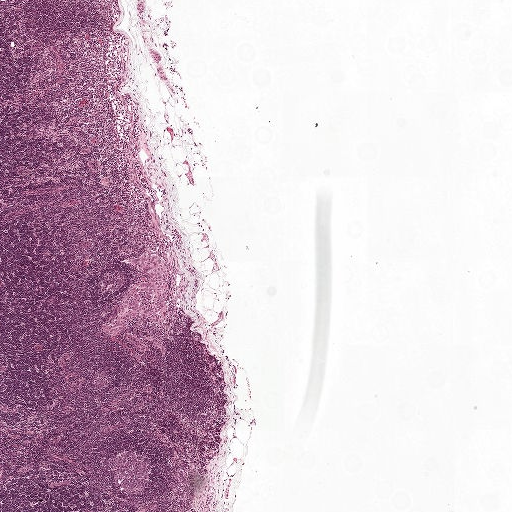
This is a crop of a whole-slide image: an H&E-stained breast-cancer sentinel lymph node section at roughly 2.5× magnification (the crop spans about 2.0 mm).
Question: Show where the tumour is in this image.
Answer: Tumour region outline (a closed clockwise path, crop pixels): (147, 251), (159, 254), (169, 264), (171, 317), (167, 322), (156, 325), (140, 314), (122, 332), (116, 336), (110, 336), (102, 331), (101, 327), (117, 315), (131, 288), (138, 283), (149, 281), (144, 271), (127, 260).
The annotated tumour makes up under 5% of the crop.

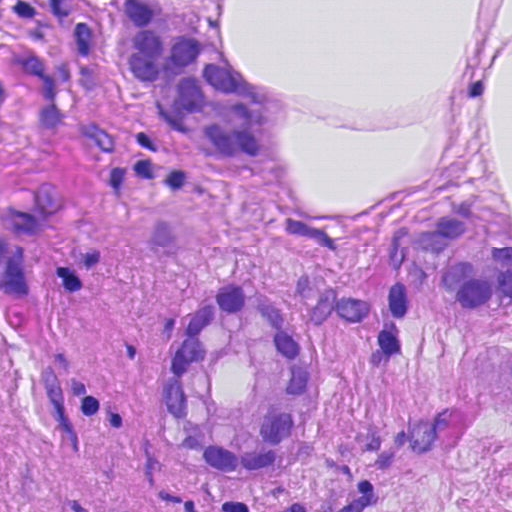
H&E-stained section of a sentinel lymph node (breast cancer), from a whole-slide image, viewed at about 40×: the field is about 0.12 mm across.
Question: Show where the tumour is in this image.
Answer: Three metastatic tumour regions, each outlined as a closed clockwise path in crop pixels (x, y), largest first: region 1: (244, 267), (313, 311), (340, 390), (311, 466), (236, 490), (166, 450), (146, 373), (186, 303); region 2: (456, 184), (501, 250), (511, 250), (511, 306), (426, 306), (380, 242), (388, 228); region 3: (489, 334), (511, 336), (511, 418), (448, 404), (435, 346).
About 15% of the image area is annotated as tumour.

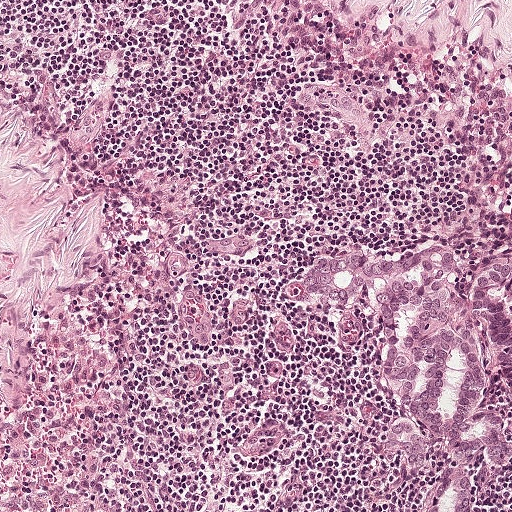
This is a crop of a whole-slide image: an H&E-stained breast-cancer sentinel lymph node section at roughly 10× magnification (the crop spans about 0.5 mm).
Question: Show where the tumour is in this image.
Answer: The outlined metastatic tumour's edge, as a closed clockwise path of 18 points: (433, 247), (484, 269), (511, 262), (511, 473), (479, 467), (482, 511), (427, 511), (427, 480), (412, 478), (381, 440), (394, 400), (373, 364), (372, 324), (312, 300), (298, 276), (308, 260), (327, 252), (391, 255).
About 15% of this field is tumour.

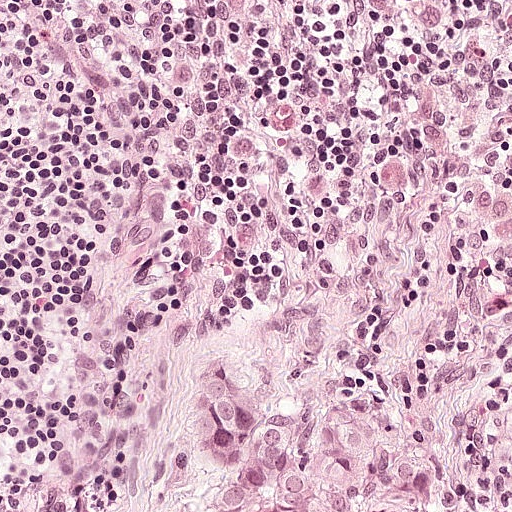
A 0.25-mm field of an H&E-stained sentinel lymph node from a breast-cancer patient (whole-slide image), shown at about 20×.
Question: Show where the tumour is in this image.
Answer: The outlined metastatic tumour's edge, as a closed clockwise path of 8 points: (340, 268), (382, 291), (476, 376), (508, 454), (511, 511), (106, 511), (214, 314), (272, 272).
The annotated tumour makes up about 25% of the crop.